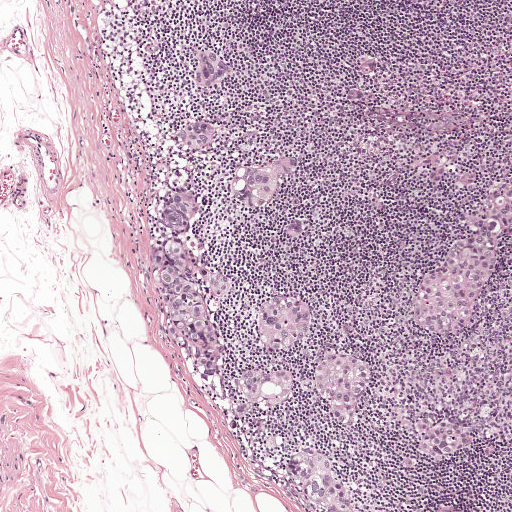
This is a crop of a whole-slide image: an H&E-stained breast-cancer sentinel lymph node section at roughly 5× magnification (the crop spans about 1 mm).
The eight largest tumour regions' boundaries, simplified and listed clockwise, largest first: region 1: (176, 188), (192, 188), (201, 193), (205, 206), (195, 230), (205, 240), (206, 259), (231, 281), (232, 288), (224, 298), (205, 295), (208, 313), (225, 347), (219, 377), (214, 379), (195, 374), (166, 334), (152, 271), (157, 246), (167, 238), (168, 232), (155, 232), (153, 225), (168, 191); region 2: (500, 180), (511, 184), (511, 234), (498, 239), (492, 267), (478, 290), (467, 319), (454, 330), (432, 331), (422, 324), (413, 307), (416, 287), (424, 275), (440, 265), (452, 242), (473, 234), (471, 228), (460, 222), (459, 217), (483, 205), (488, 185); region 3: (305, 446), (325, 450), (335, 458), (350, 488), (356, 511), (327, 511), (320, 509), (288, 488), (280, 476), (280, 460), (286, 454); region 4: (328, 352), (340, 352), (371, 365), (373, 378), (358, 401), (358, 422), (353, 430), (347, 432), (335, 428), (326, 408), (310, 393), (307, 385), (313, 365); region 5: (285, 366), (291, 366), (296, 370), (297, 383), (289, 403), (282, 409), (248, 416), (240, 434), (233, 434), (228, 430), (227, 424), (231, 409), (242, 401), (236, 389), (236, 379), (240, 372), (246, 368), (268, 370); region 6: (286, 153), (302, 155), (301, 167), (297, 172), (285, 176), (280, 180), (265, 204), (254, 209), (239, 207), (228, 188), (227, 180), (235, 165), (249, 162), (263, 163); region 7: (277, 294), (307, 304), (309, 311), (309, 319), (300, 339), (290, 349), (284, 350), (270, 350), (265, 347), (260, 337), (257, 318), (261, 304), (270, 296); region 8: (420, 417), (429, 417), (438, 420), (451, 419), (470, 428), (476, 432), (476, 439), (473, 444), (457, 457), (436, 459), (423, 454), (416, 455), (421, 459), (420, 466), (415, 468), (408, 468), (401, 465), (401, 459), (413, 455), (411, 449), (422, 438), (417, 434), (415, 421).
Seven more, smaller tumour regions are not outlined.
Tumour covers about 15% of the frame.